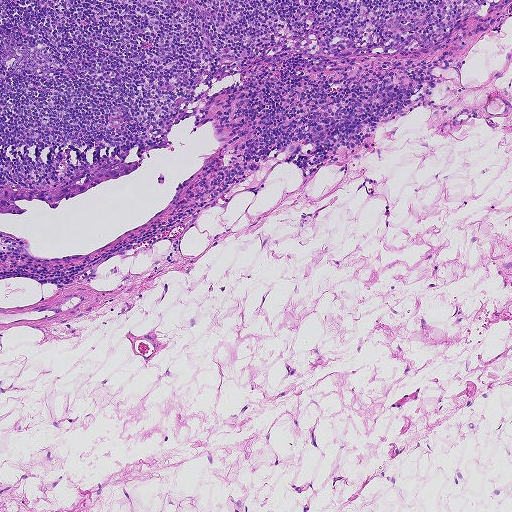
A 0.93-mm field of an H&E-stained sentinel lymph node from a breast-cancer patient (whole-slide image), shown at about 5×.
One metastatic tumour region; its boundary, reduced to 20 corners and listed clockwise: (134, 161), (139, 162), (133, 170), (127, 173), (103, 181), (88, 192), (63, 199), (56, 208), (49, 207), (43, 201), (37, 199), (19, 200), (14, 202), (24, 213), (0, 213), (0, 185), (17, 190), (36, 192), (60, 188), (104, 168).
Under 5% of this field is tumour.